A 0.5-mm field of an H&E-stained sentinel lymph node from a breast-cancer patient (whole-slide image), shown at about 10×.
Image:
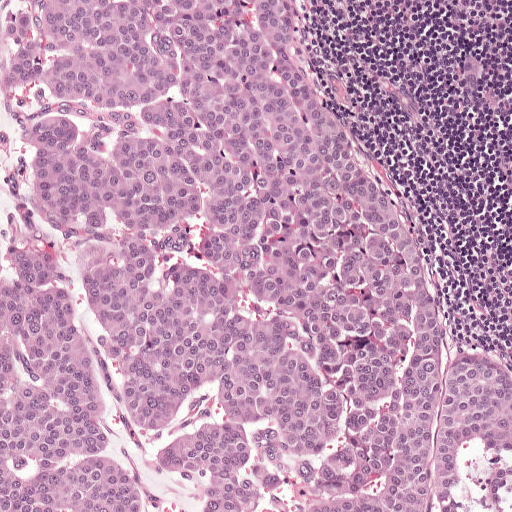
Question:
Trace the edge of each tumour region in this crop, as (x, y) pixel points.
Answer:
Tumour region outline (a closed clockwise path, crop pixels): (0, 0), (311, 0), (360, 104), (360, 126), (413, 191), (465, 351), (510, 364), (511, 511), (0, 511).
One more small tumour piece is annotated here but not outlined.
About 85% of the image area is annotated as tumour.